Lymph node section stained with H&E, from a whole-slide image of a breast-cancer sentinel node. Magnification about 20×, about 0.25 mm across the frame.
Question: 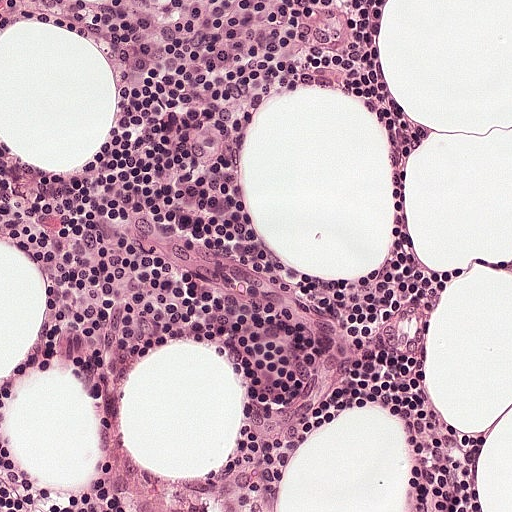
Estimate the proportion of this field that is metastatic tumour.

Choices:
 (A) about 5% or less
 (B) about 25% to 45%
 (C) about 50% or more
 (D) about 10% to 20%
 (E) none: no tumour is outlined

Answer: (E) none: no tumour is outlined
No metastatic tumour is outlined in this field.